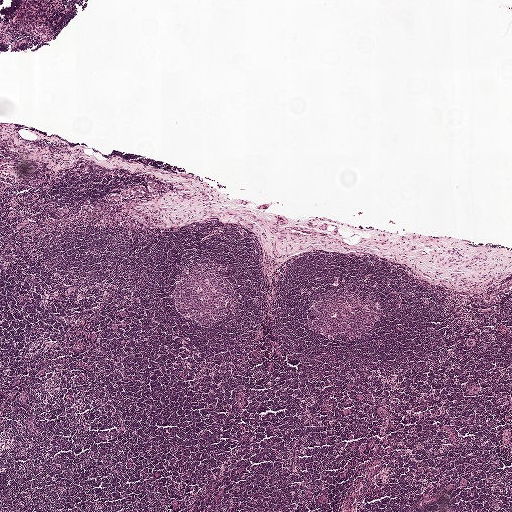
H&E-stained section of a sentinel lymph node (breast cancer), from a whole-slide image, viewed at about 2.5×: the field is about 2.0 mm across.
This field holds annotated metastatic tumour.
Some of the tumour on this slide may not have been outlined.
Metastatic tumour outline, simplified to 17 points and listed clockwise in crop pixels (x, y): (147, 182), (154, 182), (165, 188), (160, 190), (160, 193), (157, 195), (144, 194), (132, 198), (123, 198), (119, 200), (108, 199), (106, 196), (108, 193), (118, 192), (129, 185), (141, 184), (147, 187).
The annotated tumour makes up under 5% of the crop.